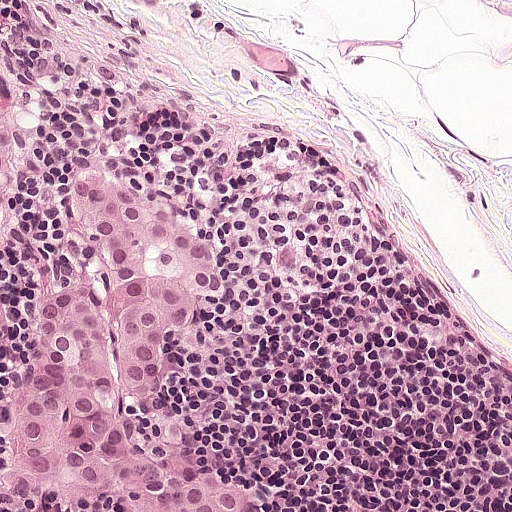
Lymph node section stained with H&E, from a whole-slide image of a breast-cancer sentinel node. Magnification about 20×, about 0.25 mm across the frame.
Question: Outline the metastatic carcinoma in this image, as closed paths of (x, y) pixel coordinates.
Answer: Two metastatic tumour regions, each outlined as a closed clockwise path in crop pixels (x, y), largest first: region 1: (78, 165), (114, 170), (132, 201), (206, 232), (220, 256), (228, 299), (166, 346), (158, 394), (197, 465), (269, 511), (55, 511), (2, 476), (4, 398), (18, 338), (46, 286), (81, 269), (60, 238), (61, 192); region 2: (0, 73), (30, 144), (29, 174), (11, 208), (8, 229), (0, 243).
About 20% of this field is tumour.